Image:
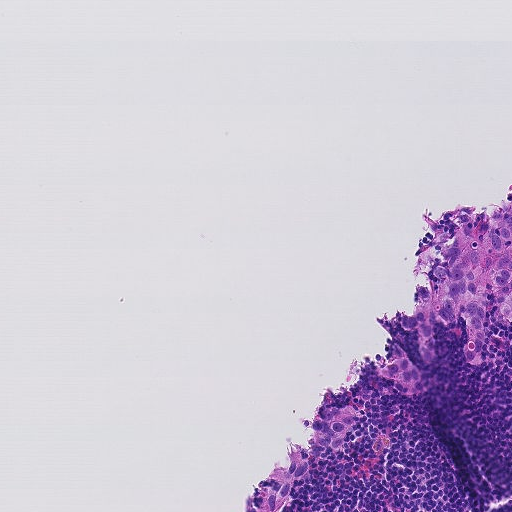
Lymph node section stained with H&E, from a whole-slide image of a breast-cancer sentinel node. Magnification about 10×, about 0.46 mm across the frame.
Question:
Outline the metastatic carcinoma in this image, as closed paths of (x, y) pixel coordinates.
Answer:
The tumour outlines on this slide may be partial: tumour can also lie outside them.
Boundaries of two metastatic tumour regions, simplified and listed clockwise, largest first: region 1: (511, 195), (511, 324), (495, 308), (496, 290), (480, 362), (469, 364), (462, 355), (459, 318), (436, 324), (422, 396), (402, 396), (370, 376), (392, 363), (393, 340), (422, 368), (396, 309), (408, 314), (416, 283), (434, 293), (421, 253), (432, 237), (459, 209), (496, 216); region 2: (349, 405), (359, 416), (346, 442), (334, 451), (320, 454), (310, 465), (309, 471), (296, 479), (290, 499), (282, 511), (259, 511), (268, 496), (280, 487), (256, 484), (271, 470), (286, 467), (290, 460), (285, 451), (298, 444), (307, 449), (311, 437), (310, 422), (319, 410).
About 5% of the image area is annotated as tumour.